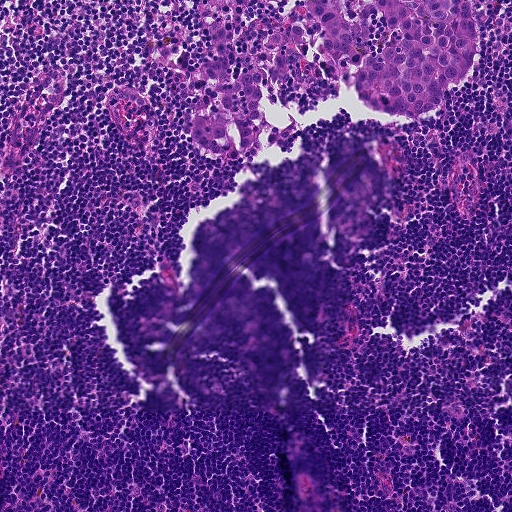
Lymph node section stained with H&E, from a whole-slide image of a breast-cancer sentinel node. Magnification about 10×, about 0.46 mm across the frame.
Tumour region outline (a closed clockwise path, crop pixels): (285, 0), (470, 0), (472, 63), (431, 114), (392, 116), (357, 99), (346, 82), (271, 91), (260, 85), (271, 124), (294, 126), (284, 149), (259, 147), (237, 159), (200, 149), (190, 126), (200, 103), (194, 80), (212, 46), (206, 21), (226, 30), (233, 80), (285, 14).
About 10% of this field is tumour.